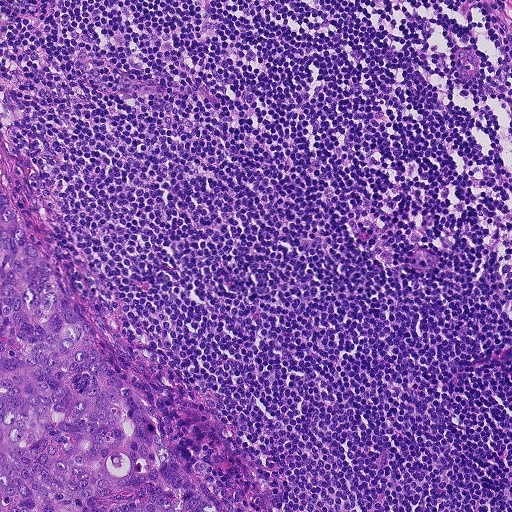
Lymph node section stained with H&E, from a whole-slide image of a breast-cancer sentinel node. Magnification about 10×, about 0.46 mm across the frame.
Question: Is any metastatic breast cancer visible in this crop?
Answer: Yes.
The outlined metastatic tumour's edge, as a closed clockwise path of 9 points: (0, 162), (28, 238), (44, 248), (80, 319), (116, 354), (208, 413), (240, 452), (268, 511), (0, 511).
About 15% of the image area is annotated as tumour.